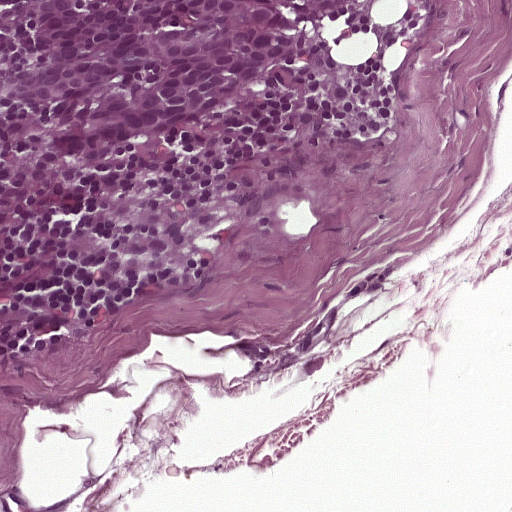
Lymph node section stained with H&E, from a whole-slide image of a breast-cancer sentinel node. Magnification about 20×, about 0.25 mm across the frame.
Tumour region outline (a closed clockwise path, crop pixels): (0, 0), (366, 0), (336, 20), (337, 68), (174, 154), (142, 154), (55, 184), (0, 149).
Tumour covers about 20% of the frame.